Lymph node section stained with H&E, from a whole-slide image of a breast-cancer sentinel node. Magnification about 5×, about 1 mm across the frame.
Image:
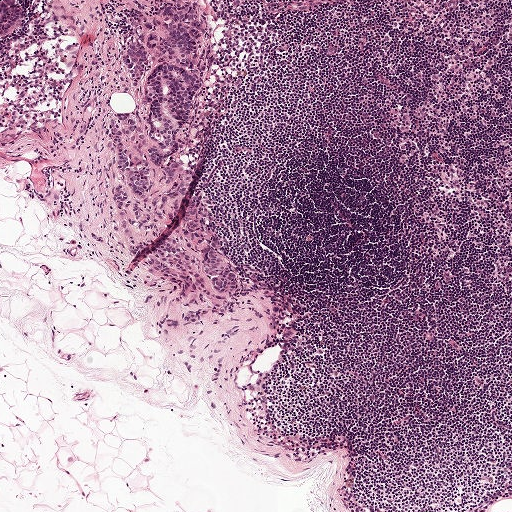
Question:
Where is the metastatic tumour in this field? Give each region's outline as (x, y) pixel points.
Answer:
Two metastatic tumour regions, each outlined as a closed clockwise path in crop pixels (x, y), largest first: region 1: (176, 0), (209, 0), (208, 62), (179, 142), (178, 175), (240, 277), (232, 296), (203, 282), (200, 298), (191, 296), (111, 236), (115, 213), (138, 213), (149, 203), (145, 203), (133, 212), (109, 202), (117, 170), (106, 132), (130, 109), (146, 107), (142, 86), (116, 65), (117, 48); region 2: (0, 0), (22, 0), (25, 8), (24, 25), (17, 36), (8, 39), (0, 39).
The annotated tumour makes up about 10% of the crop.